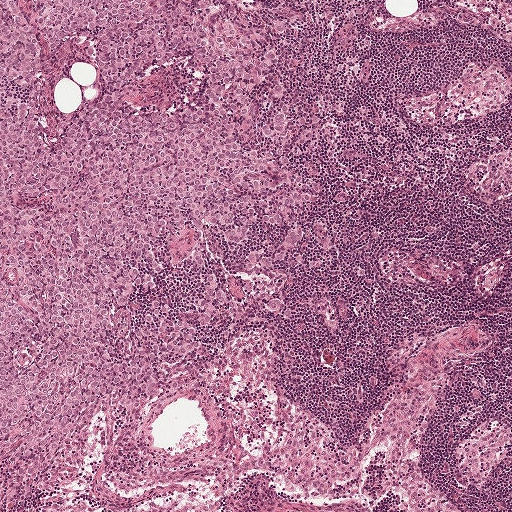
Lymph node section stained with H&E, from a whole-slide image of a breast-cancer sentinel node. Magnification about 5×, about 1 mm across the frame.
Outlines of two tumour regions, largest first (closed clockwise paths, crop pixels): region 1: (0, 0), (50, 137), (100, 87), (24, 0), (235, 1), (276, 62), (256, 119), (288, 106), (245, 144), (288, 166), (245, 182), (312, 186), (301, 248), (256, 268), (279, 230), (165, 232), (107, 325), (160, 298), (200, 347), (141, 413), (82, 413), (29, 501), (0, 502); region 2: (191, 249), (200, 252), (204, 260), (201, 269), (217, 278), (216, 289), (222, 290), (226, 297), (226, 304), (220, 309), (216, 321), (206, 325), (198, 324), (195, 321), (195, 310), (202, 289), (202, 282), (200, 274), (187, 264).
About 35% of the image area is annotated as tumour.